Question: 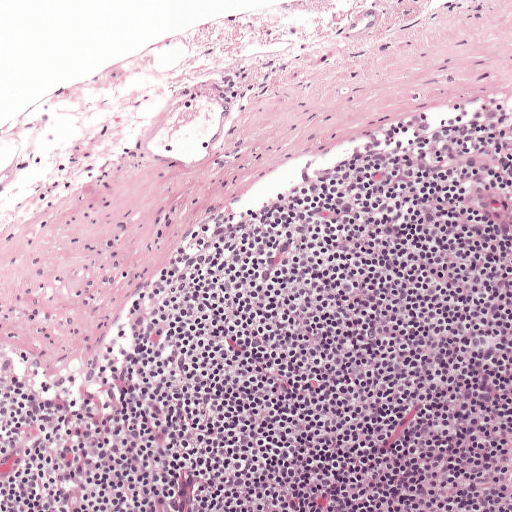
At roughly what magnification is this field shown?

Choices:
 (A) about 20×
 (B) about 40×
 (C) about 5×
 (D) about 10×
 (E) about 2.5×

Answer: (D) about 10×
This is a crop of a whole-slide image: an H&E-stained breast-cancer sentinel lymph node section at roughly 10× magnification (the crop spans about 0.5 mm).